Question: 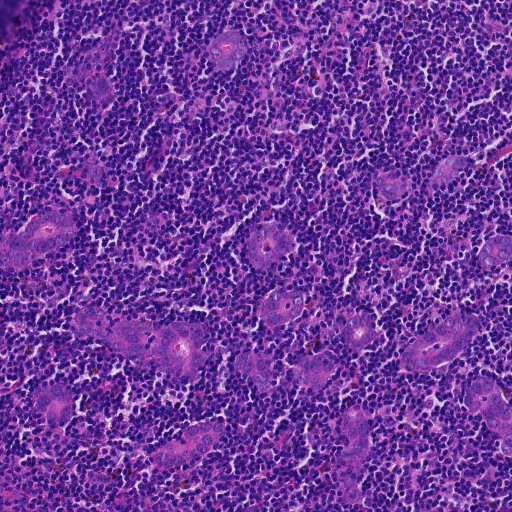
A 0.46-mm field of an H&E-stained sentinel lymph node from a breast-cancer patient (whole-slide image), shown at about 10×.
About how much of this crop is taken up by metastatic carcinoma?

Choices:
 (A) about 50% or more
 (B) about 25% to 45%
 (C) about 5% or less
 (D) none: no tumour is outlined
 (E) about 10% to 20%

Answer: (E) about 10% to 20%
Outlines of the eight largest metastatic tumour regions, each a closed clockwise path in crop pixels (x, y), largest first: region 1: (102, 306), (110, 326), (124, 320), (134, 320), (156, 328), (167, 327), (176, 321), (186, 320), (197, 322), (205, 327), (207, 338), (196, 378), (176, 378), (156, 370), (147, 363), (137, 366), (128, 362), (104, 342), (82, 333), (76, 328), (74, 318), (80, 309); region 2: (465, 310), (474, 314), (479, 322), (478, 333), (442, 368), (424, 374), (413, 374), (404, 371), (399, 362), (401, 352), (440, 325), (454, 312); region 3: (50, 210), (69, 216), (75, 225), (74, 235), (67, 243), (48, 252), (24, 270), (13, 273), (0, 270), (0, 236), (18, 234), (26, 228), (32, 220), (40, 213); region 4: (363, 404), (370, 412), (371, 451), (360, 478), (362, 498), (353, 503), (344, 500), (332, 472), (334, 462), (346, 447), (342, 420), (344, 411), (352, 406); region 5: (484, 376), (501, 387), (506, 396), (511, 420), (511, 454), (505, 455), (500, 447), (501, 438), (488, 428), (478, 411), (473, 414), (465, 408), (463, 398), (465, 388), (474, 377); region 6: (206, 421), (217, 421), (224, 428), (224, 439), (217, 448), (179, 465), (159, 468), (152, 462), (153, 451), (172, 442), (183, 442), (182, 437), (187, 428); region 7: (264, 222), (284, 226), (290, 233), (293, 242), (291, 252), (284, 260), (265, 268), (255, 267), (246, 252), (244, 242), (248, 233); region 8: (288, 287), (299, 289), (305, 296), (306, 306), (301, 316), (283, 326), (273, 326), (264, 322), (258, 314), (259, 303), (278, 290).
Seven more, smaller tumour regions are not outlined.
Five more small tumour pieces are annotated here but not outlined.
About 10% of the field is tumour.